Question: 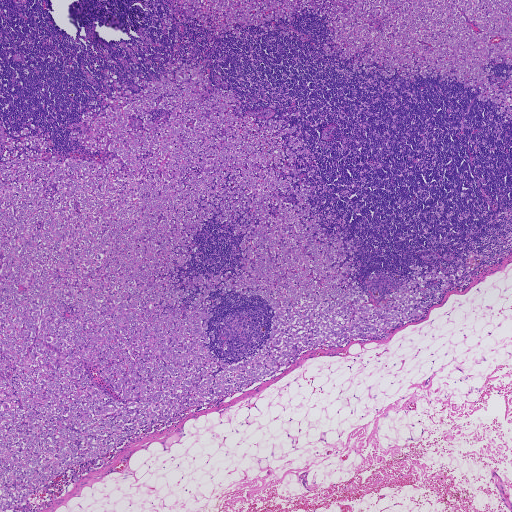
Lymph node section stained with H&E, from a whole-slide image of a breast-cancer sentinel node. Magnification about 2.5×, about 1.9 mm across the frame.
What fraction of the image area is metastatic tumour?

Choices:
 (A) about 50% or more
 (B) about 5% or less
 (C) none: no tumour is outlined
 (D) about 25% to 45%
 (E) about 10% to 20%

Answer: (A) about 50% or more
Boundaries of two metastatic tumour regions, simplified and listed clockwise, largest first: region 1: (198, 64), (202, 96), (297, 125), (298, 180), (356, 242), (340, 267), (369, 303), (410, 265), (462, 269), (386, 339), (303, 352), (7, 511), (0, 160), (31, 124), (46, 161), (103, 165), (71, 139), (82, 116); region 2: (511, 0), (511, 119), (497, 114), (499, 105), (479, 102), (480, 89), (473, 92), (457, 81), (443, 81), (441, 75), (403, 78), (397, 86), (396, 68), (388, 79), (377, 70), (356, 73), (348, 65), (370, 45), (346, 60), (337, 50), (328, 55), (322, 46), (328, 18), (309, 14), (306, 7), (261, 24), (263, 36), (253, 25), (236, 23), (238, 33), (219, 32), (209, 16), (203, 24), (186, 17), (180, 21), (173, 13), (167, 30), (163, 15), (169, 16), (168, 2).
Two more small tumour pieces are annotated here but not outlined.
About 50% of the field is tumour.
Question: 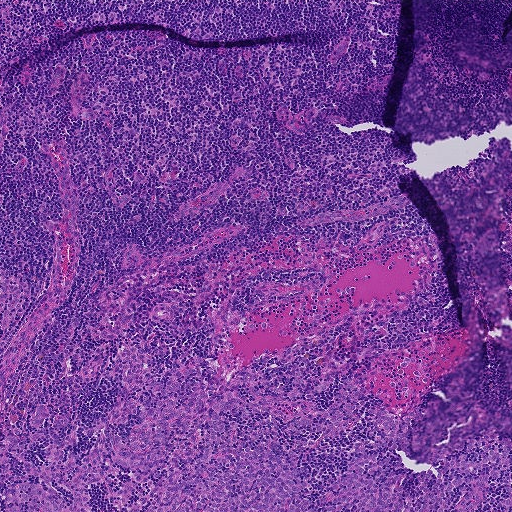
This is a crop of a whole-slide image: an H&E-stained breast-cancer sentinel lymph node section at roughly 5× magnification (the crop spans about 0.93 mm).
What fraction of the image area is metastatic tumour?

Choices:
 (A) about 25% to 45%
 (B) about 50% or more
 (C) about 5% or less
 (D) none: no tumour is outlined
 (E) about 10% to 20%

Answer: (E) about 10% to 20%
About 15% of the field is tumour.
Boundaries of four metastatic tumour regions, simplified and listed clockwise, largest first: region 1: (193, 366), (177, 407), (195, 380), (255, 401), (258, 373), (281, 400), (298, 370), (298, 396), (276, 404), (286, 411), (350, 375), (364, 400), (326, 438), (280, 416), (282, 448), (314, 441), (313, 503), (374, 436), (368, 408), (417, 413), (411, 454), (378, 458), (410, 494), (477, 460), (473, 437), (508, 462), (465, 474), (446, 511), (6, 511), (15, 484), (73, 497), (16, 457), (0, 472), (2, 435), (37, 466), (52, 442), (128, 438), (139, 413), (109, 407), (170, 367); region 2: (42, 403), (46, 406), (50, 413), (43, 424), (39, 427), (30, 426), (29, 422), (30, 418), (33, 414), (38, 404); region 3: (69, 413), (69, 421), (68, 425), (60, 430), (55, 430), (52, 426), (53, 421), (60, 414); region 4: (509, 486), (511, 488), (511, 493), (508, 496), (511, 501), (510, 505), (508, 510), (509, 511), (502, 511), (505, 510), (505, 505), (500, 503), (499, 499), (504, 498), (507, 494), (506, 490).
Question: 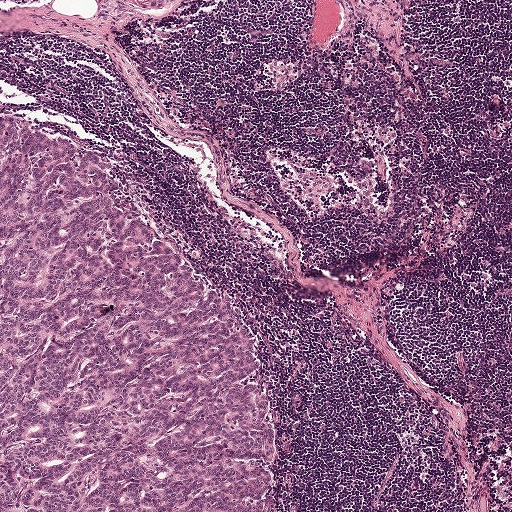
This is a crop of a whole-slide image: an H&E-stained breast-cancer sentinel lymph node section at roughly 5× magnification (the crop spans about 1 mm).
What fraction of the image area is metastatic tumour?

Choices:
 (A) about 10% to 20%
 (B) about 50% or more
 (C) about 5% or less
 (D) none: no tumour is outlined
 (E) about 25% to 45%

Answer: (E) about 25% to 45%
About 30% of the field is tumour.
Metastatic tumour outline, simplified to 6 points and listed clockwise in crop pixels (x, y): (0, 103), (108, 164), (246, 314), (274, 412), (276, 511), (0, 511).
Question: 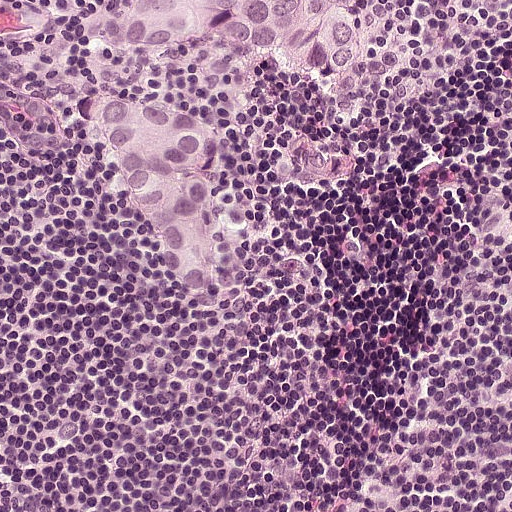
A 0.25-mm field of an H&E-stained sentinel lymph node from a breast-cancer patient (whole-slide image), shown at about 20×.
What fraction of the image area is metastatic tumour?

Choices:
 (A) about 25% to 45%
 (B) about 50% or more
 (C) about 5% or less
 (D) about 10% to 20%
 (E) none: no tumour is outlined

Answer: (D) about 10% to 20%
About 10% of the field is tumour.
Boundaries of two metastatic tumour regions, simplified and listed clockwise, largest first: region 1: (77, 90), (184, 110), (215, 129), (212, 208), (215, 264), (205, 292), (194, 292), (174, 282), (144, 229), (136, 202), (112, 171), (99, 134), (66, 110); region 2: (128, 0), (342, 0), (358, 24), (359, 36), (349, 68), (326, 81), (304, 80), (280, 63), (214, 38), (176, 56), (132, 50), (126, 44), (124, 24).